This is a crop of a whole-slide image: an H&E-stained breast-cancer sentinel lymph node section at roughly 20× magnification (the crop spans about 0.26 mm).
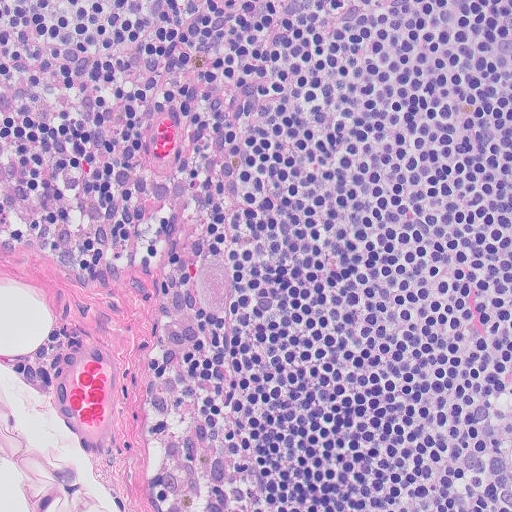
Tumour region outline (a closed clockwise path, crop pixels): (218, 243), (233, 252), (235, 286), (228, 308), (212, 317), (198, 312), (190, 296), (195, 268), (207, 248).
Under 5% of this field is tumour.